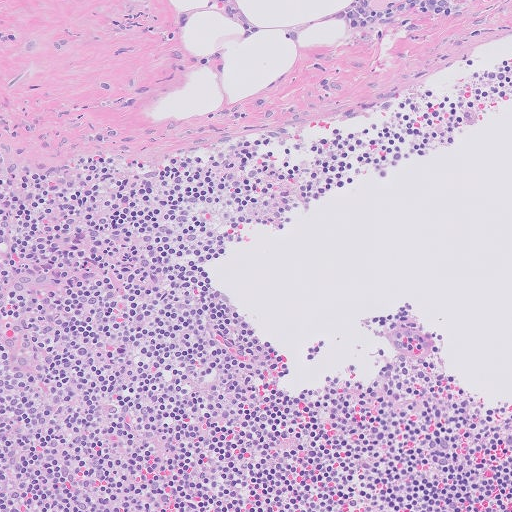
A 0.51-mm field of an H&E-stained sentinel lymph node from a breast-cancer patient (whole-slide image), shown at about 10×.